A 0.23-mm field of an H&E-stained sentinel lymph node from a breast-cancer patient (whole-slide image), shown at about 20×.
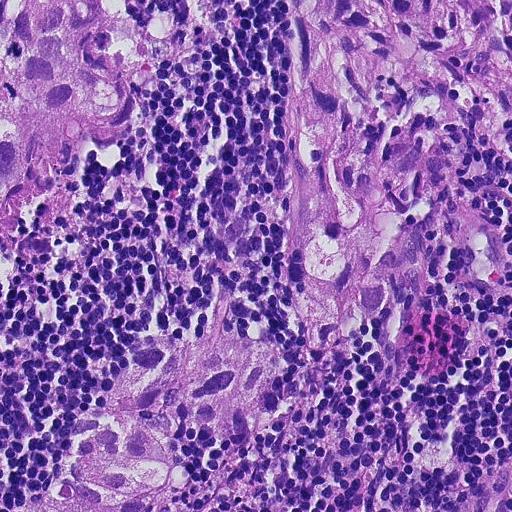
Outlines of two tumour regions, largest first (closed clockwise paths, crop pixels): region 1: (280, 0), (511, 0), (511, 119), (484, 104), (447, 206), (374, 312), (267, 436), (176, 426), (174, 448), (196, 470), (182, 500), (153, 511), (6, 511), (34, 502), (54, 479), (140, 348), (232, 332), (295, 344), (278, 289), (288, 24); region 2: (0, 0), (204, 0), (219, 18), (220, 47), (199, 68), (170, 72), (94, 176), (0, 243).
Tumour covers about 45% of the frame.